Image:
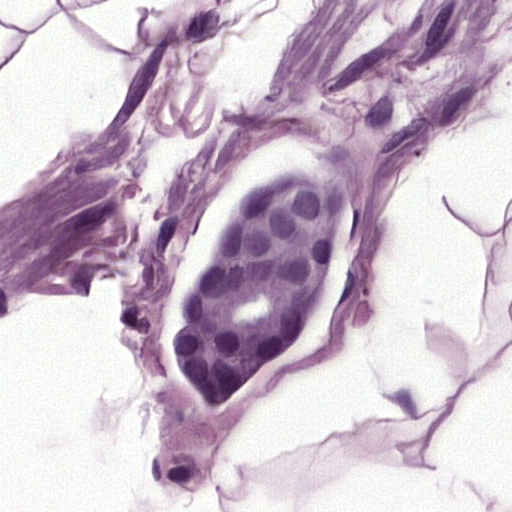
H&E-stained section of a sentinel lymph node (breast cancer), from a whole-slide image, viewed at about 40×: the field is about 0.12 mm across.
Question:
Trace the edge of each tumour region in this crop, as (x, y) pixel points.
Answer:
One metastatic tumour region; its boundary, reduced to 8 corners and listed clockwise: (284, 164), (341, 183), (351, 240), (320, 323), (214, 405), (180, 401), (167, 325), (198, 224).
The annotated tumour makes up about 10% of the crop.